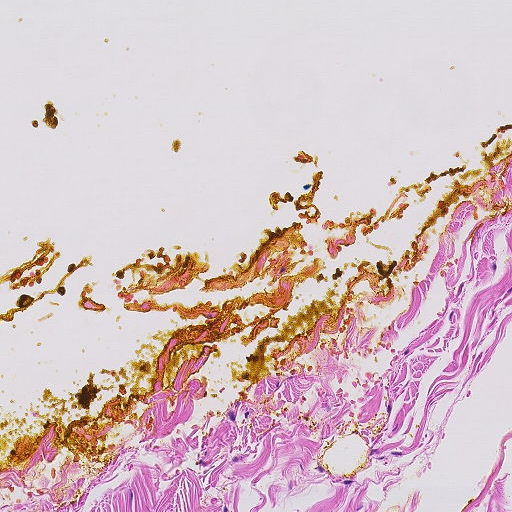
This is a crop of a whole-slide image: an H&E-stained breast-cancer sentinel lymph node section at roughly 10× magnification (the crop spans about 0.46 mm).
Question: Is any metastatic breast cancer visible in this crop?
Answer: No. No metastatic tumour is outlined in this field.